Image:
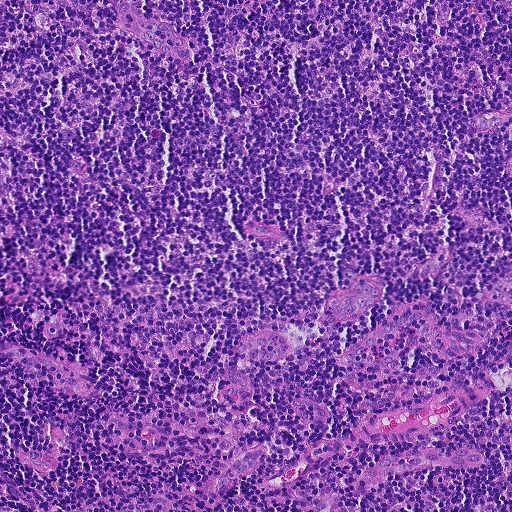
H&E-stained section of a sentinel lymph node (breast cancer), from a whole-slide image, viewed at about 10×: the field is about 0.46 mm across.
Question:
Is any metastatic breast cancer visible in this crop?
Answer:
No. No metastatic tumour is outlined in this field.